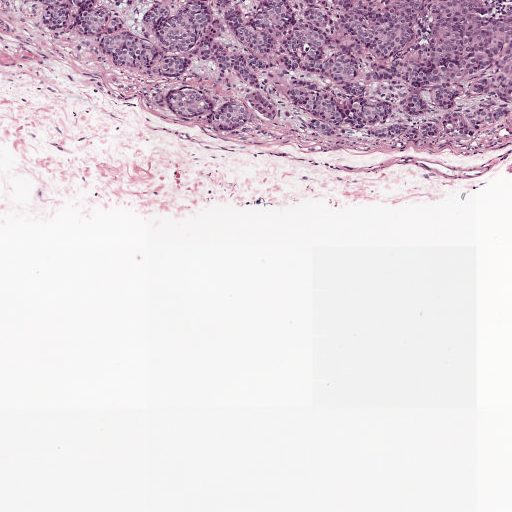
Lymph node section stained with H&E, from a whole-slide image of a breast-cancer sentinel node. Magnification about 5×, about 1 mm across the frame.
Metastatic tumour outline, simplified to 11 points and listed clockwise in crop pixels (x, y): (17, 0), (489, 0), (511, 9), (511, 142), (422, 148), (260, 122), (242, 136), (218, 133), (152, 106), (80, 36), (52, 33).
About 20% of this field is tumour.